Image:
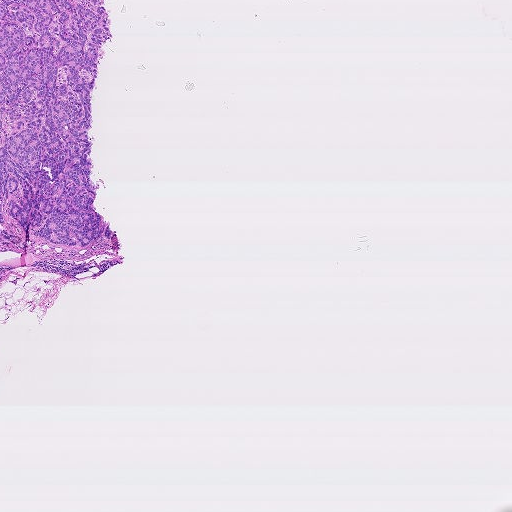
Lymph node section stained with H&E, from a whole-slide image of a breast-cancer sentinel node. Magnification about 2.5×, about 1.9 mm across the frame.
Question:
Is there metastatic carcinoma in this field?
Answer:
Yes.
Metastatic tumour outline, simplified to 18 points and listed clockwise in crop pixels (x, y): (0, 0), (103, 0), (111, 9), (112, 38), (101, 47), (105, 51), (91, 94), (93, 124), (87, 131), (95, 140), (89, 178), (100, 182), (96, 210), (116, 231), (81, 248), (34, 237), (20, 249), (1, 244).
About 10% of this field is tumour.

Image:
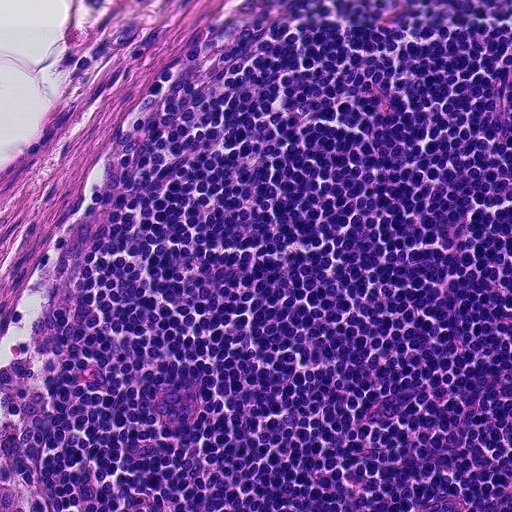
H&E-stained section of a sentinel lymph node (breast cancer), from a whole-slide image, viewed at about 20×: the field is about 0.23 mm across.
Question:
Is there metastatic carcinoma in this field?
Answer:
No, this field holds no outlined metastasis.

Image:
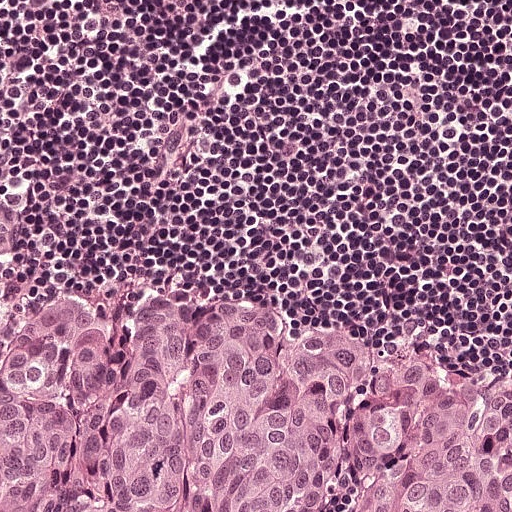
Lymph node section stained with H&E, from a whole-slide image of a breast-cancer sentinel node. Magnification about 20×, about 0.25 mm across the frame.
Question:
Is there metastatic carcinoma in this field?
Answer:
Yes.
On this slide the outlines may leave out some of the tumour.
The outlined metastatic tumour's edge, as a closed clockwise path of 8 points: (74, 291), (310, 296), (360, 316), (408, 318), (510, 366), (511, 511), (0, 511), (0, 336).
About 40% of the image area is annotated as tumour.

Image:
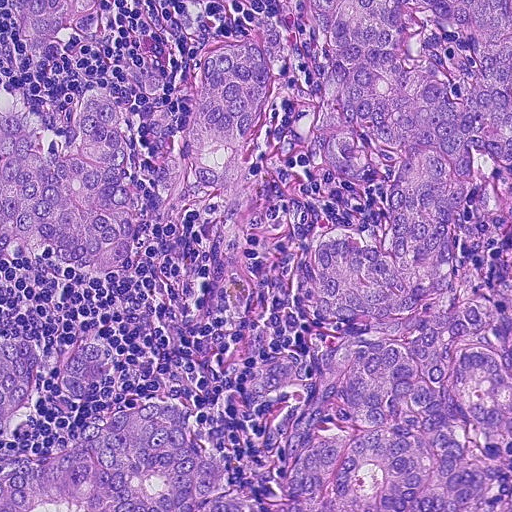
This is a crop of a whole-slide image: an H&E-stained breast-cancer sentinel lymph node section at roughly 20× magnification (the crop spans about 0.23 mm).
Question:
Is there metastatic carcinoma in this field?
Answer:
Yes.
Boundaries of five metastatic tumour regions, simplified and listed clockwise, largest first: region 1: (305, 0), (511, 0), (511, 174), (466, 148), (443, 297), (511, 307), (511, 511), (0, 511), (0, 473), (154, 400), (240, 494), (282, 494), (252, 370), (362, 328), (317, 315), (298, 254), (336, 232), (386, 246), (403, 156), (361, 128), (372, 172), (314, 154); region 2: (91, 87), (112, 92), (139, 177), (133, 266), (119, 283), (56, 264), (0, 259), (0, 98), (9, 95), (30, 106), (70, 146), (77, 103); region 3: (248, 38), (262, 55), (267, 76), (244, 136), (246, 158), (256, 176), (256, 198), (245, 218), (224, 223), (198, 190), (185, 148), (188, 126), (204, 84), (199, 74), (208, 53), (227, 41); region 4: (19, 0), (100, 0), (98, 18), (100, 30), (84, 40), (76, 30), (62, 28), (57, 36), (67, 52), (56, 61), (35, 54), (18, 40), (16, 18); region 5: (6, 332), (36, 342), (46, 370), (37, 399), (20, 423), (0, 439), (0, 333).
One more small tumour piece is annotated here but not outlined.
About 60% of this field is tumour.